Question: 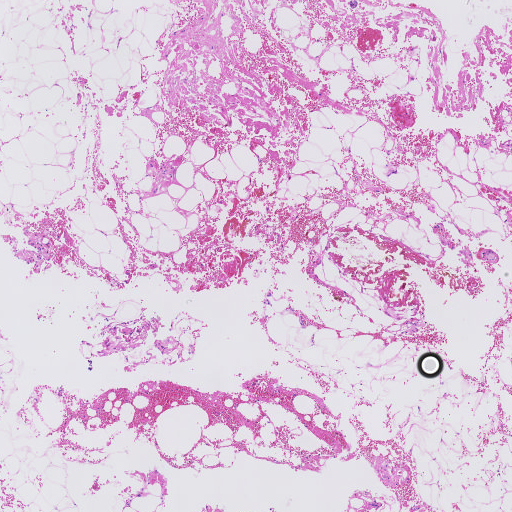
About what magnification does this crop show?

Choices:
 (A) about 40×
 (B) about 2.5×
 (C) about 5×
 (D) about 20×
 (E) about 10×

Answer: (B) about 2.5×
This is a crop of a whole-slide image: an H&E-stained breast-cancer sentinel lymph node section at roughly 2.5× magnification (the crop spans about 1.9 mm).